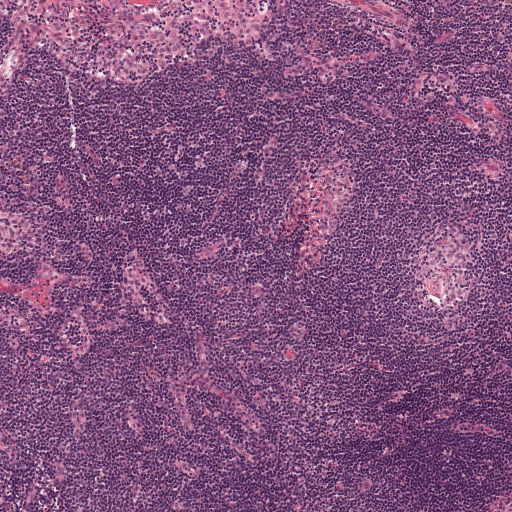
A 1-mm field of an H&E-stained sentinel lymph node from a breast-cancer patient (whole-slide image), shown at about 5×.